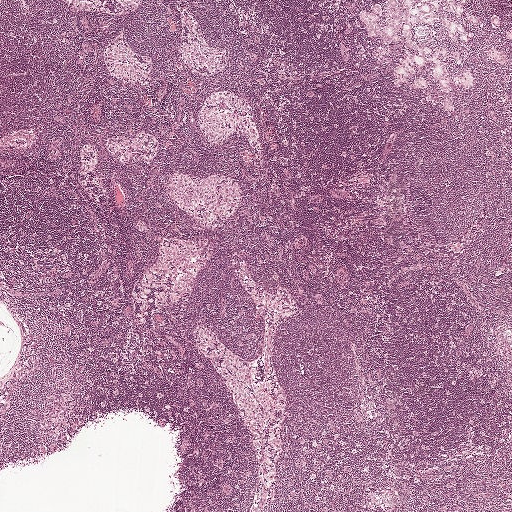
A 2.0-mm field of an H&E-stained sentinel lymph node from a breast-cancer patient (whole-slide image), shown at about 2.5×.
Question: Where is the metastatic tumour in this field? Give each region's outline as (x, y) pixel points.
Answer: Outlines of four tumour regions, largest first (closed clockwise paths, crop pixels): region 1: (466, 0), (464, 9), (480, 20), (476, 26), (436, 9), (434, 14), (460, 23), (473, 33), (473, 38), (468, 37), (465, 44), (446, 40), (438, 22), (412, 28), (410, 35), (416, 43), (441, 49), (451, 84), (450, 93), (442, 94), (434, 85), (428, 63), (422, 72), (409, 75), (401, 86), (392, 86), (393, 67), (408, 53), (395, 42), (389, 63), (374, 64), (370, 51), (378, 42), (365, 38), (359, 14), (375, 4), (386, 6), (387, 1); region 2: (465, 69), (471, 70), (473, 82), (469, 89), (466, 89), (455, 84), (453, 74); region 3: (492, 47), (504, 53), (505, 56), (505, 64), (499, 64), (490, 58), (487, 55), (487, 49); region 4: (418, 77), (424, 79), (426, 80), (427, 83), (427, 88), (425, 89), (419, 88), (413, 85), (412, 84), (412, 79).
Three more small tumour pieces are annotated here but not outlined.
The annotated tumour makes up about 5% of the crop.